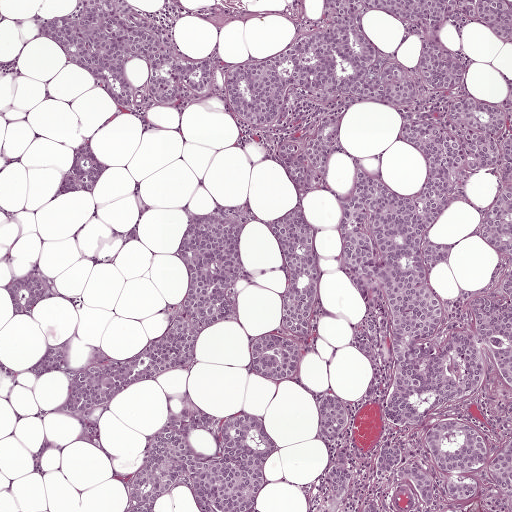
Lymph node section stained with H&E, from a whole-slide image of a breast-cancer sentinel node. Magnification about 5×, about 1 mm across the frame.
Question: Show where the tumour is in this image.
Answer: Boundaries of three metastatic tumour regions, simplified and listed clockwise, largest first: region 1: (123, 0), (234, 68), (323, 0), (507, 3), (511, 511), (363, 511), (364, 475), (339, 511), (117, 511), (186, 408), (191, 453), (245, 411), (307, 489), (322, 397), (366, 466), (398, 445), (341, 203), (303, 193), (299, 380), (243, 360), (285, 297), (258, 223), (234, 323), (91, 404), (94, 439), (35, 356), (158, 340), (193, 221), (271, 217), (312, 119), (342, 119), (333, 190), (364, 148), (394, 194), (427, 173), (380, 101), (131, 113), (52, 16); region 2: (88, 147), (104, 158), (105, 170), (100, 180), (93, 188), (72, 193), (60, 190), (61, 179), (69, 172), (78, 151); region 3: (38, 274), (44, 281), (45, 292), (40, 301), (21, 313), (12, 307), (5, 286).
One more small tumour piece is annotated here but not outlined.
About 50% of this field is tumour.